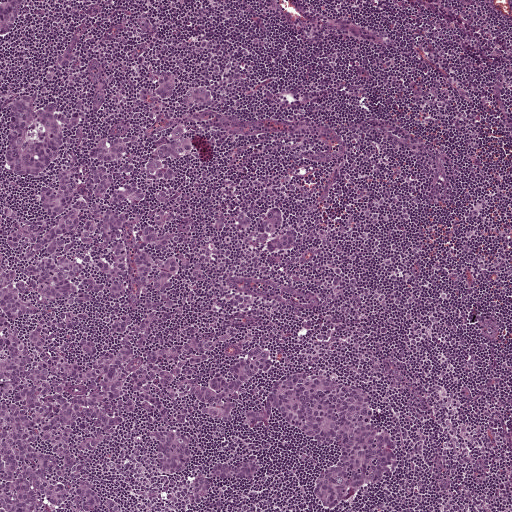
Lymph node section stained with H&E, from a whole-slide image of a breast-cancer sentinel node. Magnification about 5×, about 1 mm across the frame.
Outlines of three tumour regions, largest first (closed clockwise paths, crop pixels): region 1: (90, 53), (122, 82), (164, 66), (216, 94), (159, 191), (178, 212), (225, 219), (272, 205), (300, 231), (285, 251), (179, 234), (178, 254), (246, 302), (188, 298), (170, 336), (236, 328), (210, 368), (260, 344), (274, 354), (270, 379), (356, 384), (397, 448), (381, 486), (325, 511), (310, 488), (335, 445), (276, 420), (202, 422), (195, 458), (159, 478), (144, 435), (159, 425), (145, 419), (92, 454), (92, 481), (128, 506), (0, 511), (0, 96), (40, 90), (49, 69); region 2: (249, 449), (269, 457), (271, 468), (264, 476), (243, 481), (221, 481), (212, 486), (214, 497), (205, 503), (194, 505), (199, 511), (184, 511), (184, 487), (206, 460), (217, 459); region 3: (0, 0), (26, 0), (24, 14), (16, 26), (14, 32), (0, 34).
About 40% of the image area is annotated as tumour.